This is a crop of a whole-slide image: an H&E-stained breast-cancer sentinel lymph node section at roughly 5× magnification (the crop spans about 1.0 mm).
Question: 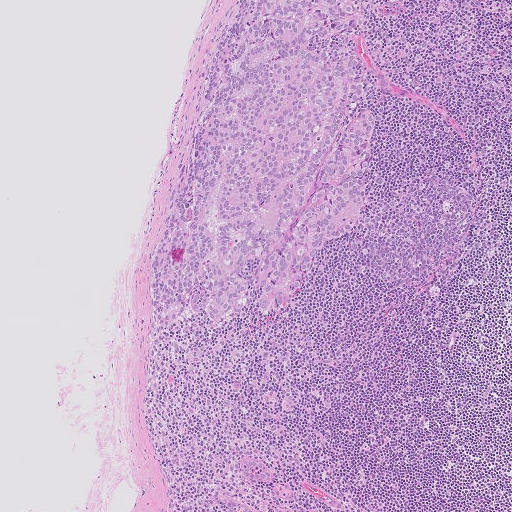
Roughly what share of this field is metastatic tumour?

Choices:
 (A) about 50% or more
 (B) about 5% or less
 (C) none: no tumour is outlined
 (D) about 10% to 20%
 (E) about 25% to 45%

Answer: (D) about 10% to 20%
About 20% of the field is tumour.
One metastatic tumour region; its boundary, reduced to 21 corners and listed clockwise: (237, 0), (359, 0), (358, 26), (322, 45), (362, 57), (376, 130), (368, 170), (384, 181), (368, 188), (356, 233), (333, 242), (281, 312), (244, 309), (218, 323), (199, 285), (174, 324), (156, 329), (151, 259), (178, 158), (202, 113), (210, 56).